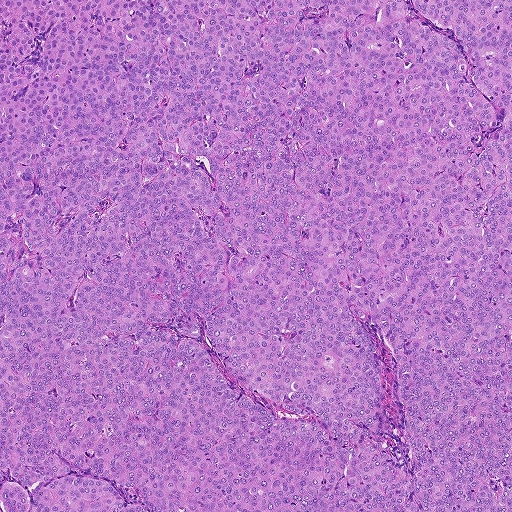
H&E-stained section of a sentinel lymph node (breast cancer), from a whole-slide image, viewed at about 5×: the field is about 0.93 mm across.
Question: Where is the metastatic tumour in this field?
Answer: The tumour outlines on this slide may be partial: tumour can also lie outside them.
Metastatic tumour covers the whole field.
The annotated tumour makes up over 95% of the crop.